A 0.25-mm field of an H&E-stained sentinel lymph node from a breast-cancer patient (whole-slide image), shown at about 20×.
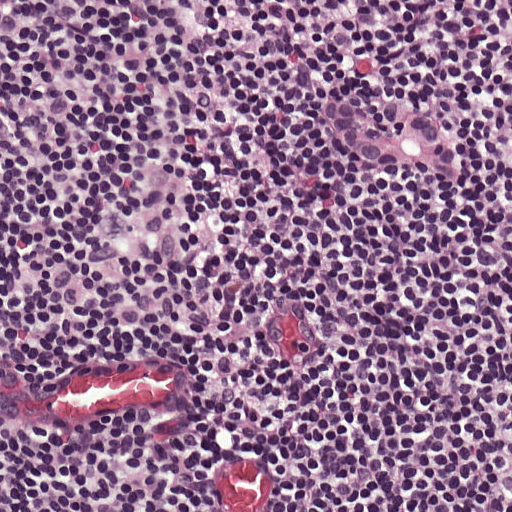
One metastatic tumour region; its boundary, reduced to 13 corners and listed clockwise: (332, 94), (384, 94), (424, 106), (463, 132), (471, 148), (472, 168), (466, 188), (447, 193), (410, 180), (392, 180), (374, 171), (318, 122), (317, 102).
About 5% of the image area is annotated as tumour.